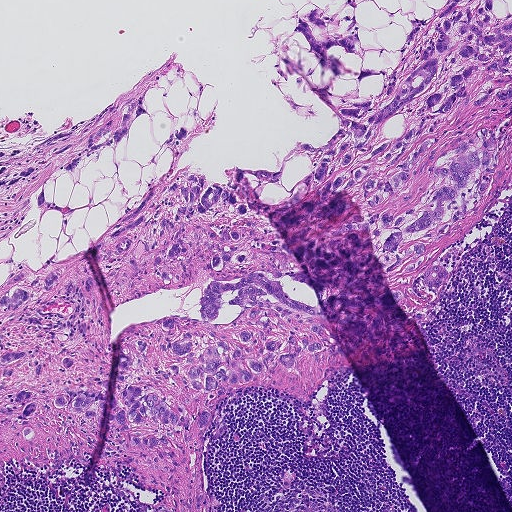
H&E-stained section of a sentinel lymph node (breast cancer), from a whole-slide image, viewed at about 5×: the field is about 0.93 mm across.
Question: Outline the metastatic carcinoma in this image, as closed paths of (x, y) pixel coordinates.
Answer: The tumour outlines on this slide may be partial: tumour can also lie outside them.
Boundaries of three metastatic tumour regions, simplified and listed clockwise, largest first: region 1: (363, 0), (363, 56), (328, 56), (385, 71), (407, 18), (511, 0), (511, 172), (421, 355), (310, 403), (221, 396), (211, 511), (72, 454), (1, 465), (18, 263), (133, 209), (172, 129), (219, 184), (339, 131), (280, 55), (318, 85), (289, 37), (310, 8); region 2: (142, 94), (146, 111), (136, 118), (121, 142), (83, 159), (72, 172), (54, 173), (47, 179), (44, 195), (57, 206), (68, 204), (75, 210), (73, 214), (37, 208), (35, 197), (43, 181), (0, 231), (0, 150), (28, 148), (66, 131), (116, 97), (114, 128), (123, 112); region 3: (290, 471), (294, 476), (294, 484), (288, 488), (282, 484), (283, 474).
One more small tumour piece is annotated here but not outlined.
About 55% of the image area is annotated as tumour.